Image:
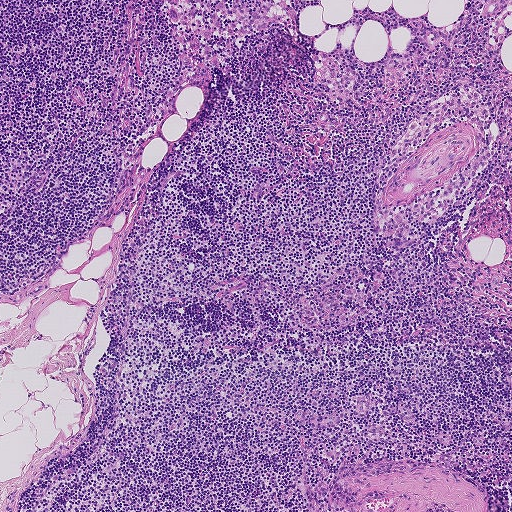
Lymph node section stained with H&E, from a whole-slide image of a breast-cancer sentinel node. Magnification about 5×, about 0.93 mm across the frame.
Question:
Is there metastatic carcinoma in this field?
Answer:
No: no metastatic tumour is outlined anywhere in this field.